A 0.46-mm field of an H&E-stained sentinel lymph node from a breast-cancer patient (whole-slide image), shown at about 10×.
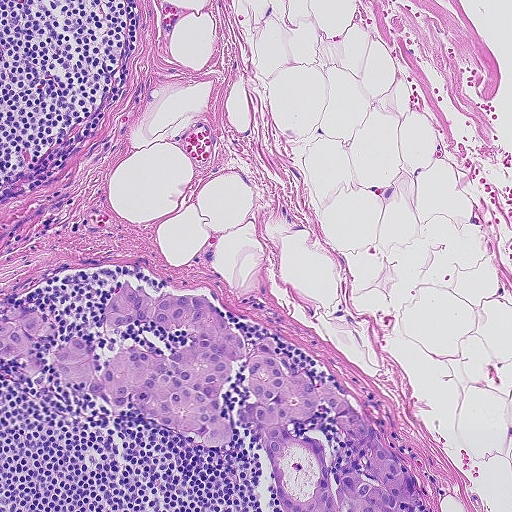
One metastatic tumour region; its boundary, reduced to 35 corners and listed clockwise: (124, 278), (156, 296), (206, 296), (249, 349), (264, 336), (294, 376), (305, 370), (315, 388), (330, 380), (347, 394), (415, 476), (428, 511), (282, 511), (264, 448), (234, 420), (257, 400), (250, 361), (232, 362), (218, 392), (232, 434), (218, 448), (76, 388), (52, 341), (33, 344), (44, 370), (1, 361), (0, 305), (96, 344), (100, 375), (114, 349), (166, 356), (190, 339), (142, 320), (106, 326), (107, 301).
Tumour covers about 15% of the frame.